This is a crop of a whole-slide image: an H&E-stained breast-cancer sentinel lymph node section at roughly 20× magnification (the crop spans about 0.23 mm).
Image:
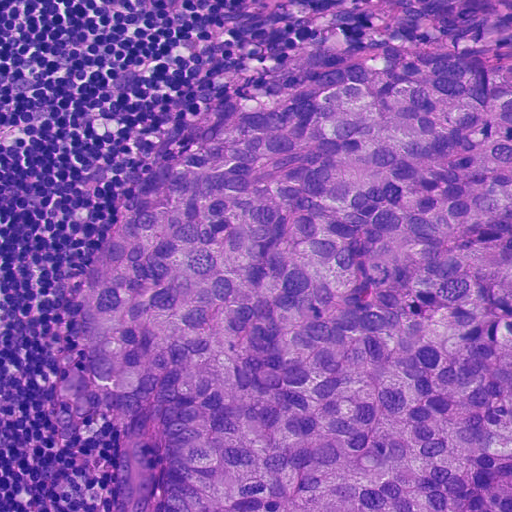
Question:
Outline the metastatic carcinoma in this image, as closed paths of (x, y) pixel coordinates.
Answer:
Tumour region outline (a closed clockwise path, crop pixels): (511, 0), (511, 511), (157, 511), (156, 426), (76, 422), (56, 386), (53, 346), (76, 270), (114, 202), (174, 129), (246, 88), (394, 30), (384, 13), (330, 19), (258, 6).
Tumour covers about 70% of the frame.